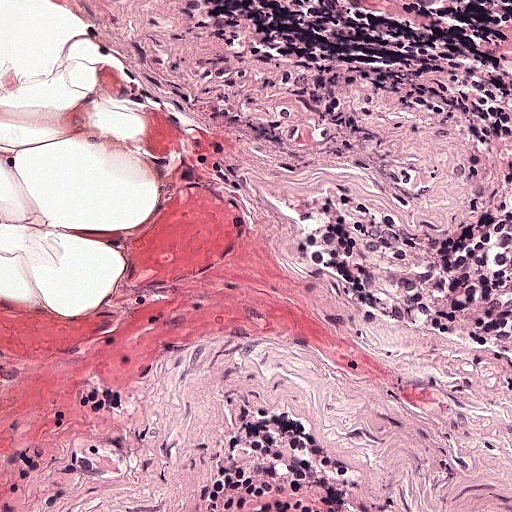
A 0.25-mm field of an H&E-stained sentinel lymph node from a breast-cancer patient (whole-slide image), shown at about 20×.